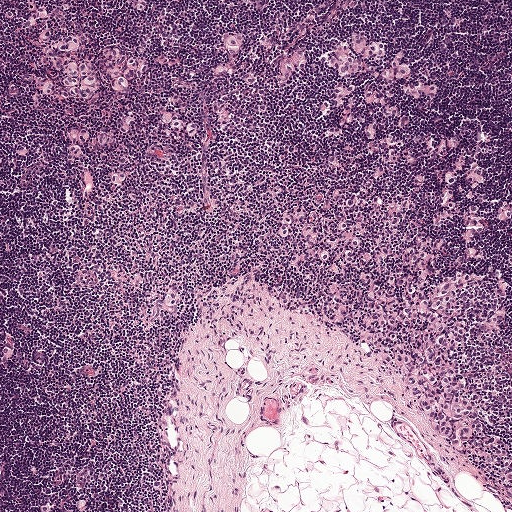
Lymph node section stained with H&E, from a whole-slide image of a breast-cancer sentinel node. Magnification about 5×, about 1 mm across the frame.
Seven metastatic tumour regions, each outlined as a closed clockwise path in crop pixels (x, y), largest first: region 1: (378, 277), (402, 295), (412, 297), (446, 278), (466, 277), (458, 295), (463, 318), (454, 346), (454, 364), (484, 426), (495, 434), (495, 441), (479, 450), (477, 457), (460, 455), (436, 435), (398, 382), (379, 340), (358, 336), (356, 314), (364, 286); region 2: (377, 197), (377, 200), (347, 213), (348, 222), (360, 242), (358, 259), (318, 257), (305, 240), (280, 239), (273, 235), (273, 224), (280, 214), (292, 208), (316, 202); region 3: (64, 34), (79, 36), (86, 53), (97, 52), (107, 45), (122, 49), (137, 57), (137, 68), (122, 89), (96, 90), (82, 99), (67, 96), (64, 87), (61, 84), (62, 73), (51, 65), (56, 51), (55, 42); region 4: (354, 34), (374, 37), (381, 41), (383, 48), (388, 52), (400, 48), (402, 59), (407, 65), (408, 77), (427, 83), (428, 94), (422, 96), (412, 95), (393, 83), (381, 79), (369, 68), (349, 74), (336, 74), (319, 62), (318, 58), (323, 52); region 5: (223, 30), (244, 32), (244, 39), (234, 54), (228, 53), (220, 38); region 6: (165, 112), (181, 120), (193, 122), (196, 126), (197, 134), (186, 134), (178, 127), (164, 125), (160, 120), (161, 114); region 7: (336, 304), (340, 304), (343, 306), (340, 306), (347, 307), (347, 313), (346, 316), (345, 316), (337, 316), (332, 314), (332, 313), (332, 309), (332, 307).
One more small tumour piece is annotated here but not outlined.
Tumour covers about 10% of the frame.